Question: 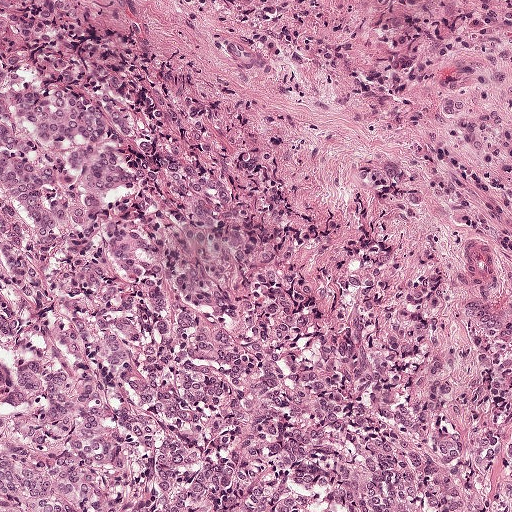
H&E-stained section of a sentinel lymph node (breast cancer), from a whole-slide image, viewed at about 10×: the field is about 0.5 mm across.
About how much of this crop is taken up by metastatic carcinoma?

Choices:
 (A) about 50% or more
 (B) about 10% to 20%
 (C) none: no tumour is outlined
 (D) about 5% or less
 (E) about 25% to 45%

Answer: (A) about 50% or more
About 70% of the field is tumour.
Metastatic tumour outline, simplified to 7 points and listed clockwise in crop pixels (x, y): (0, 0), (61, 0), (102, 51), (240, 163), (511, 314), (511, 511), (0, 511).